Question: 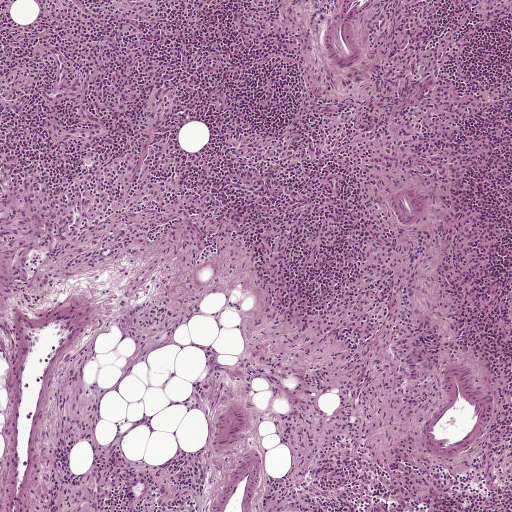
About what magnification does this crop show?

Choices:
 (A) about 5×
 (B) about 2.5×
 (C) about 10×
 (D) about 40×
 (E) about 20×

Answer: (A) about 5×
H&E-stained section of a sentinel lymph node (breast cancer), from a whole-slide image, viewed at about 5×: the field is about 1 mm across.